Image:
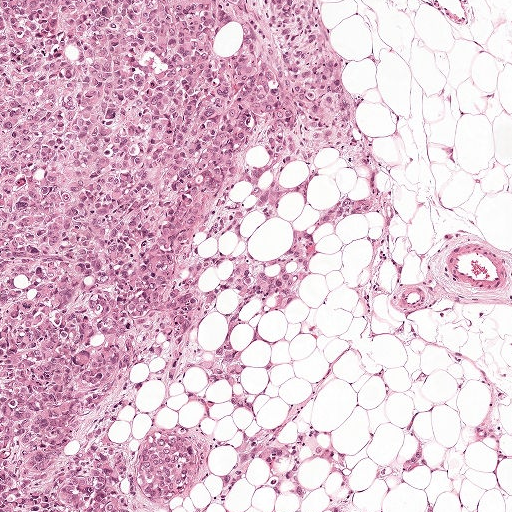
A 1-mm field of an H&E-stained sentinel lymph node from a breast-cancer patient (whole-slide image), shown at about 5×.
Question:
Describe where the metastatic carcinoma lies in this crop.
Answer:
Metastatic tumour outline, simplified to 11 points and listed clockwise in crop pixels (x, y): (0, 0), (321, 0), (386, 216), (325, 248), (309, 300), (263, 342), (249, 380), (276, 424), (327, 432), (377, 511), (0, 511).
Tumour covers about 65% of the frame.